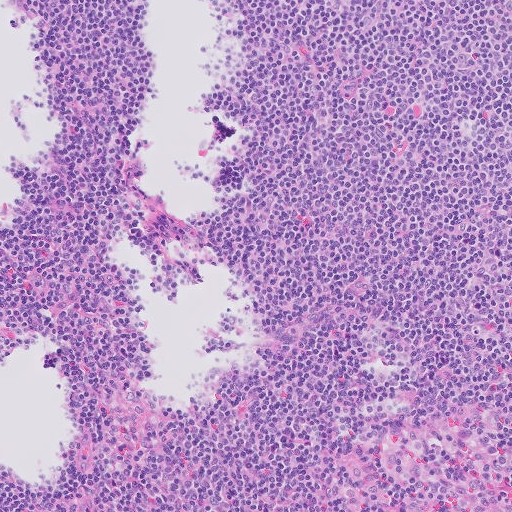
A 0.51-mm field of an H&E-stained sentinel lymph node from a breast-cancer patient (whole-slide image), shown at about 10×.